Image:
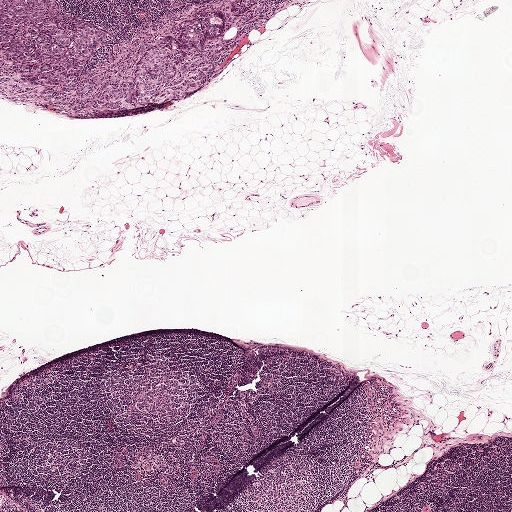
A 2.0-mm field of an H&E-stained sentinel lymph node from a breast-cancer patient (whole-slide image), shown at about 2.5×.
Question:
Is there metastatic carcinoma in this field?
Answer:
Yes.
Metastatic tumour outline, simplified to 24 points and listed clockwise in crop pixels (x, y): (0, 0), (57, 0), (55, 7), (111, 33), (88, 72), (118, 42), (167, 15), (186, 17), (203, 5), (225, 22), (235, 1), (264, 4), (248, 30), (235, 24), (223, 34), (240, 38), (232, 51), (178, 98), (76, 113), (38, 97), (43, 85), (21, 81), (18, 72), (3, 82).
Tumour covers about 5% of the frame.

Image:
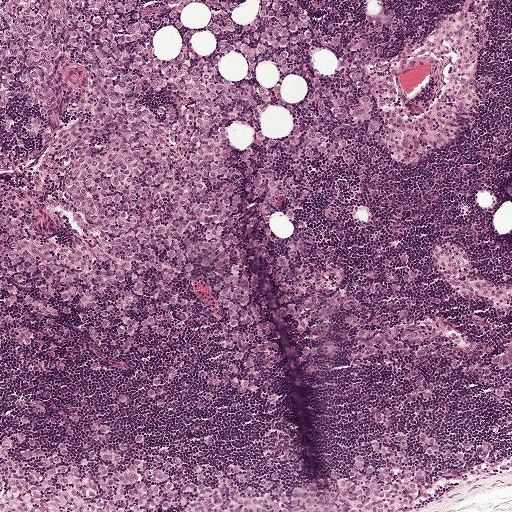
This is a crop of a whole-slide image: an H&E-stained breast-cancer sentinel lymph node section at roughly 5× magnification (the crop spans about 1 mm).
Question:
Is there metastatic carcinoma in this field?
Answer:
Yes.
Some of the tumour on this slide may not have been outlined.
The outlined metastatic tumour's edge, as a closed clockwise path of 21 points: (0, 0), (247, 0), (232, 18), (247, 24), (261, 0), (303, 0), (312, 20), (371, 54), (371, 136), (318, 190), (264, 222), (284, 240), (314, 238), (338, 268), (348, 307), (345, 334), (299, 381), (239, 383), (161, 316), (39, 343), (1, 330).
The outline encloses nine non-tumour holes totalling about 10% of the region's area.
The annotated tumour makes up about 40% of the crop.

Image:
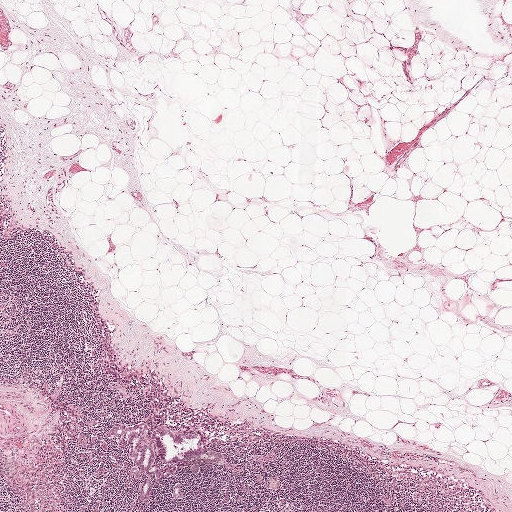
A 2.0-mm field of an H&E-stained sentinel lymph node from a breast-cancer patient (whole-slide image), shown at about 2.5×.
Question:
Is there metastatic carcinoma in this field?
Answer:
Yes.
Outlines of two tumour regions, largest first (closed clockwise paths, crop pixels): region 1: (142, 423), (154, 429), (166, 426), (178, 434), (187, 428), (201, 429), (208, 436), (209, 448), (223, 454), (225, 463), (204, 464), (195, 476), (189, 464), (170, 478), (153, 478), (149, 501), (142, 501), (140, 482), (129, 472), (132, 461), (126, 443), (111, 437), (109, 429), (115, 424); region 2: (179, 482), (180, 484), (181, 486), (182, 492), (183, 496), (183, 497), (182, 498), (176, 498), (171, 497), (172, 491), (173, 486), (175, 484).
Under 5% of this field is tumour.

Image:
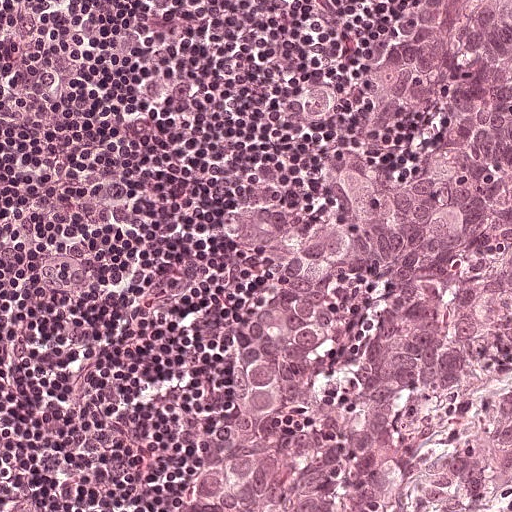
H&E-stained section of a sentinel lymph node (breast cancer), from a whole-slide image, viewed at about 20×: the field is about 0.25 mm across.
Question:
Is there metastatic carcinoma in this field?
Answer:
Yes.
Metastatic tumour outline, simplified to 11 points and listed clockwise in crop pixels (x, y): (511, 0), (511, 503), (490, 511), (178, 511), (231, 383), (242, 329), (234, 235), (245, 212), (342, 175), (408, 41), (450, 2).
Tumour covers about 45% of the frame.